This is a crop of a whole-slide image: an H&E-stained breast-cancer sentinel lymph node section at roughly 20× magnification (the crop spans about 0.26 mm).
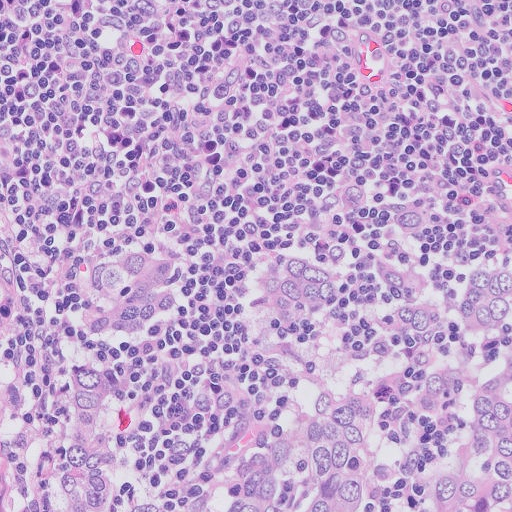
One metastatic tumour region; its boundary, reduced to 8 corners and listed clockwise: (0, 180), (36, 245), (155, 348), (274, 237), (432, 230), (511, 249), (511, 511), (0, 511).
Tumour covers about 50% of the frame.